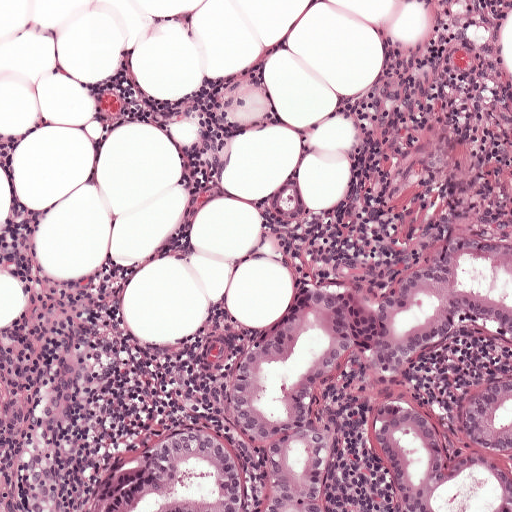
This is a crop of a whole-slide image: an H&E-stained breast-cancer sentinel lymph node section at roughly 10× magnification (the crop spans about 0.5 mm).
Two metastatic tumour regions, each outlined as a closed clockwise path in crop pixels (x, y), largest first: region 1: (511, 245), (511, 511), (90, 511), (105, 470), (217, 415), (233, 358), (307, 280), (368, 300), (417, 264); region 2: (286, 179), (303, 180), (310, 198), (306, 223), (284, 223), (266, 210), (271, 190).
The annotated tumour makes up about 30% of the crop.